Image:
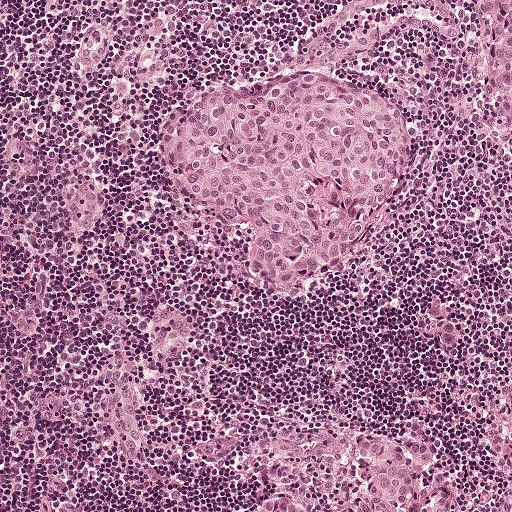
This is a crop of a whole-slide image: an H&E-stained breast-cancer sentinel lymph node section at roughly 10× magnification (the crop spans about 0.5 mm).
Question:
Where is the metastatic tumour in this field?
Answer:
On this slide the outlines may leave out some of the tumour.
Outlines of four tumour regions, largest first (closed clockwise paths, crop pixels): region 1: (332, 75), (369, 88), (390, 101), (409, 143), (409, 174), (395, 206), (362, 248), (293, 301), (244, 292), (248, 242), (175, 193), (162, 166), (184, 108), (208, 94), (285, 76); region 2: (288, 426), (419, 441), (448, 478), (452, 510), (245, 511), (268, 496), (267, 482), (246, 465), (248, 443), (263, 433); region 3: (457, 0), (511, 0), (511, 155), (504, 145), (482, 134), (474, 122), (469, 91), (469, 51), (458, 33); region 4: (511, 406), (511, 485), (509, 484), (509, 481), (503, 469), (501, 467), (495, 454), (495, 446), (496, 446), (496, 441), (498, 438), (501, 428), (503, 426), (503, 423), (505, 420), (510, 409).
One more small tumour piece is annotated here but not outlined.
About 25% of the image area is annotated as tumour.